Image:
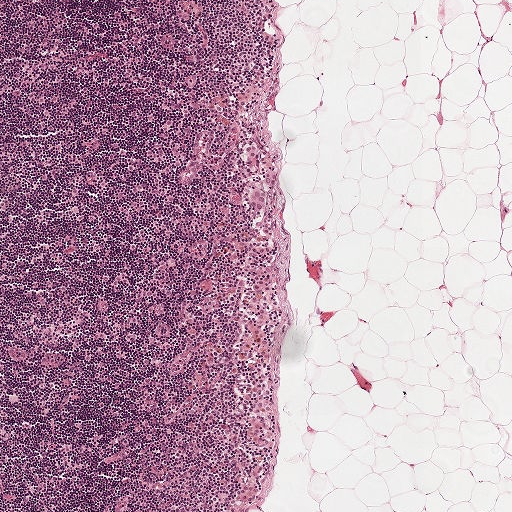
A 1-mm field of an H&E-stained sentinel lymph node from a breast-cancer patient (whole-slide image), shown at about 5×.
Question:
Which parts of this field are metastatic tumour?
Answer:
Outlines of two tumour regions, largest first (closed clockwise paths, crop pixels): region 1: (258, 138), (260, 158), (262, 164), (278, 170), (278, 178), (276, 186), (271, 187), (265, 186), (258, 169), (244, 167), (239, 162), (242, 150), (252, 139); region 2: (261, 184), (268, 195), (266, 212), (258, 215), (248, 215), (244, 212), (242, 205), (245, 192), (251, 185).
Tumour covers under 5% of the frame.